This is a crop of a whole-slide image: an H&E-stained breast-cancer sentinel lymph node section at roughly 40× magnification (the crop spans about 0.12 mm).
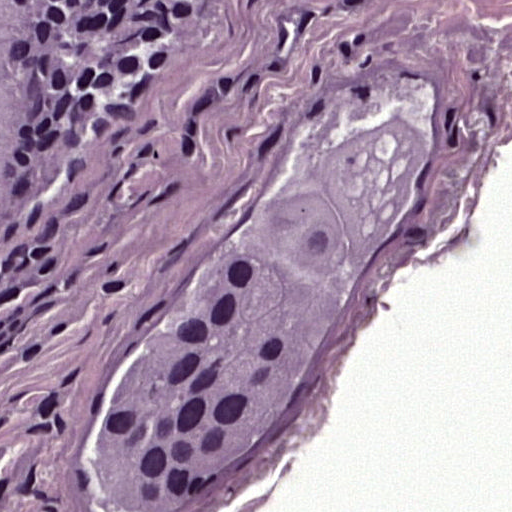
Question: Show where the tumour is in this image.
Answer: Boundaries of two metastatic tumour regions, simplified and listed clockwise, largest first: region 1: (389, 87), (418, 146), (330, 309), (312, 400), (247, 463), (174, 511), (79, 492), (88, 402), (143, 327), (213, 268), (272, 198), (328, 110); region 2: (0, 0), (45, 0), (51, 56), (39, 148), (0, 251).
About 25% of the image area is annotated as tumour.